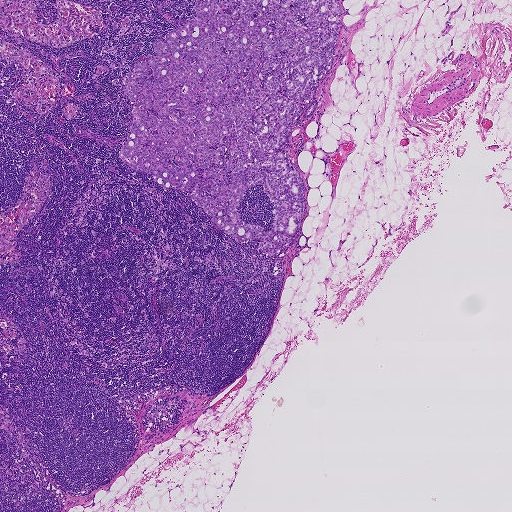
H&E-stained section of a sentinel lymph node (breast cancer), from a whole-slide image, viewed at about 2.5×: the field is about 1.9 mm across.
Outlines of two tumour regions, largest first (closed clockwise paths, crop pixels): region 1: (196, 0), (339, 0), (335, 56), (314, 93), (312, 116), (302, 114), (277, 150), (295, 152), (304, 189), (302, 222), (285, 257), (262, 256), (262, 242), (234, 240), (188, 191), (166, 190), (117, 156), (132, 107), (112, 80), (156, 56), (152, 42), (195, 14); region 2: (318, 134), (319, 145), (321, 149), (325, 152), (330, 153), (334, 151), (337, 149), (328, 158), (332, 167), (332, 177), (330, 181), (324, 180), (322, 173), (324, 172), (325, 163), (317, 158), (313, 158), (308, 151), (303, 150), (303, 145), (308, 137), (311, 139), (316, 139).
Tumour covers about 15% of the frame.